Image:
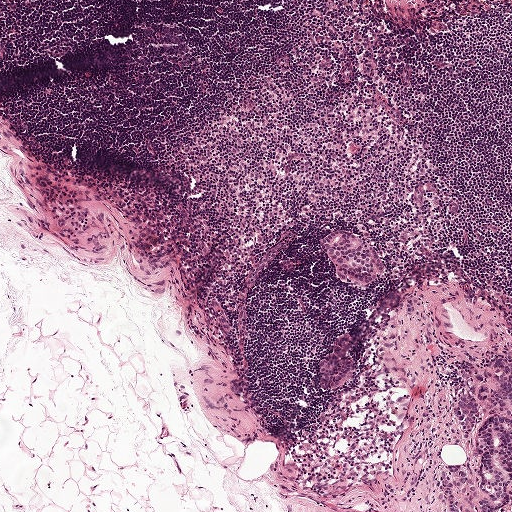
A 1-mm field of an H&E-stained sentinel lymph node from a breast-cancer patient (whole-slide image), shown at about 5×.
Question:
Does this lymph node field contain metastatic tumour?
Answer:
Yes.
Boundaries of three metastatic tumour regions, simplified and listed clockwise, largest first: region 1: (511, 351), (509, 511), (444, 511), (442, 498), (435, 494), (441, 475), (461, 461), (477, 459), (473, 438), (455, 430), (447, 417), (448, 400), (469, 389), (482, 373), (492, 370), (496, 361); region 2: (336, 227), (360, 236), (366, 243), (374, 246), (383, 259), (380, 278), (368, 286), (355, 286), (338, 279), (331, 272), (326, 254), (320, 247), (322, 238); region 3: (344, 332), (349, 333), (352, 351), (356, 360), (355, 377), (348, 388), (339, 391), (331, 391), (326, 381), (317, 378), (320, 356), (341, 338).
The annotated tumour makes up about 5% of the crop.